This is a crop of a whole-slide image: an H&E-stained breast-cancer sentinel lymph node section at roughly 5× magnification (the crop spans about 1 mm).
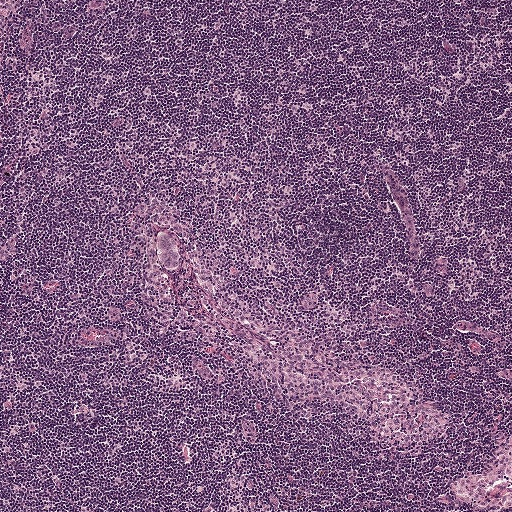
Question: Is any metastatic breast cancer visible in this crop?
Answer: Yes.
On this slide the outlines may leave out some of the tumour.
The outlined metastatic tumour's edge, as a closed clockwise path of 9 points: (160, 230), (166, 232), (175, 239), (178, 255), (178, 264), (175, 267), (161, 264), (152, 254), (152, 242).
The annotated tumour makes up under 5% of the crop.